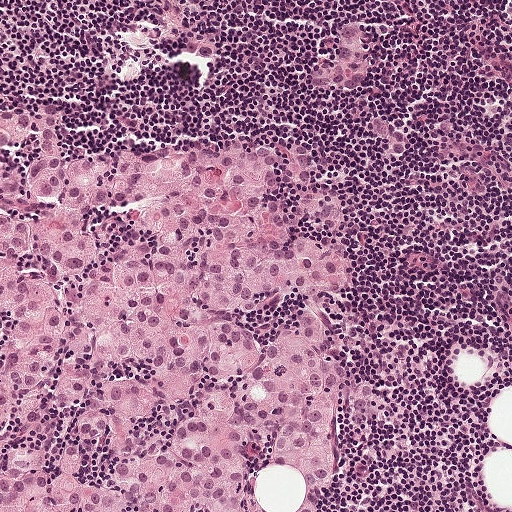
A 0.5-mm field of an H&E-stained sentinel lymph node from a breast-cancer patient (whole-slide image), shown at about 10×.
Metastatic tumour is annotated in this field.
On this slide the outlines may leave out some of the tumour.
Boundaries of four metastatic tumour regions, simplified and listed clockwise, largest first: region 1: (58, 102), (68, 158), (238, 135), (246, 148), (308, 145), (314, 192), (343, 206), (352, 267), (348, 286), (314, 298), (326, 356), (383, 401), (367, 431), (351, 428), (344, 403), (336, 410), (336, 464), (315, 511), (240, 498), (237, 511), (0, 511), (0, 112); region 2: (349, 22), (359, 25), (368, 52), (368, 80), (352, 91), (326, 91), (304, 82), (312, 65), (330, 58), (335, 38), (342, 26); region 3: (376, 118), (386, 118), (405, 132), (409, 148), (395, 156), (385, 150), (387, 140), (379, 138), (370, 124); region 4: (186, 36), (208, 40), (218, 52), (210, 60), (188, 57), (182, 46).
About 50% of the image area is annotated as tumour.